A 0.23-mm field of an H&E-stained sentinel lymph node from a breast-cancer patient (whole-slide image), shown at about 20×.
Question: 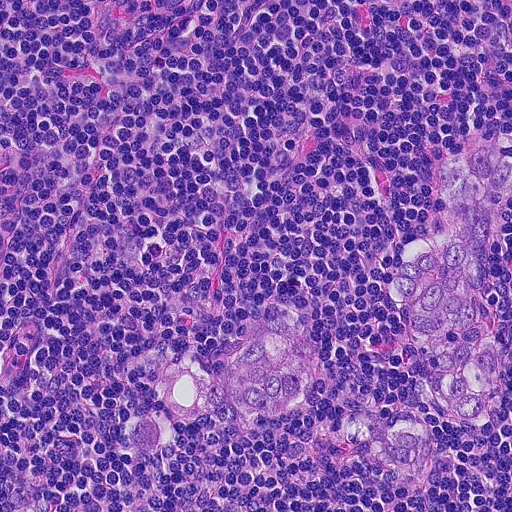
What fraction of the image area is metastatic tumour?

Choices:
 (A) about 50% or more
 (B) about 10% to 20%
 (C) about 25% to 45%
 (D) none: no tumour is outlined
 (E) about 5% or less

Answer: (B) about 10% to 20%
About 15% of the field is tumour.
Outlines of two tumour regions, largest first (closed clockwise paths, crop pixels): region 1: (494, 135), (511, 151), (511, 189), (481, 261), (479, 290), (496, 402), (485, 427), (457, 430), (434, 414), (388, 284), (394, 256), (417, 238), (444, 228), (435, 184), (442, 156), (464, 138); region 2: (295, 300), (310, 326), (318, 381), (304, 406), (278, 416), (250, 414), (224, 404), (200, 420), (172, 422), (165, 449), (136, 449), (127, 424), (152, 412), (159, 402), (158, 374), (178, 355), (206, 358), (222, 378), (241, 358), (267, 308).